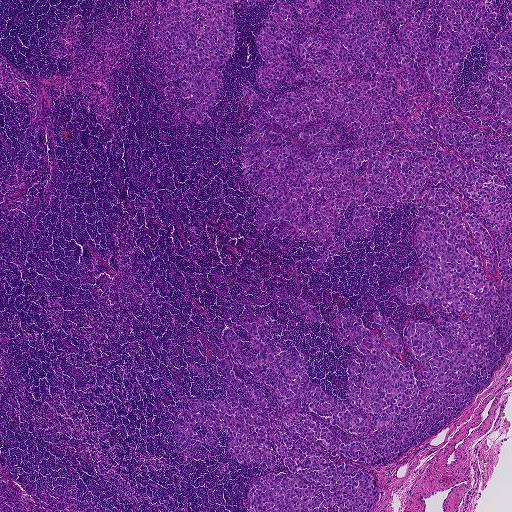
Lymph node section stained with H&E, from a whole-slide image of a breast-cancer sentinel node. Magnification about 2.5×, about 1.9 mm across the frame.
Boundaries of two metastatic tumour regions, simplified and listed clockwise, largest first: region 1: (496, 0), (447, 103), (415, 66), (416, 90), (484, 129), (462, 104), (485, 83), (491, 114), (511, 12), (511, 354), (396, 461), (351, 461), (371, 511), (246, 511), (293, 474), (175, 438), (193, 398), (252, 407), (225, 330), (352, 405), (355, 351), (276, 296), (383, 336), (381, 312), (406, 367), (407, 323), (441, 327), (396, 289), (438, 183), (382, 207), (319, 267), (318, 236), (255, 222), (243, 83), (277, 96), (322, 84), (298, 80), (260, 88), (269, 11); region 2: (160, 0), (265, 0), (246, 11), (238, 2), (234, 8), (232, 53), (216, 68), (222, 76), (221, 97), (202, 123), (186, 113), (193, 96), (182, 95), (182, 82), (192, 78), (165, 79), (179, 63), (167, 57), (166, 37), (156, 43), (149, 31).
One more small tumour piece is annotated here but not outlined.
About 40% of the image area is annotated as tumour.